Question: 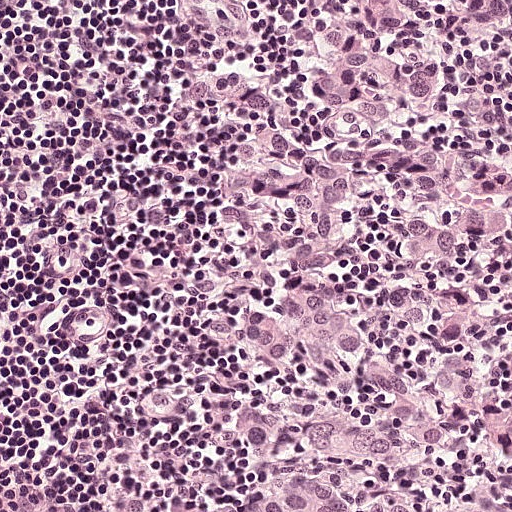
Lymph node section stained with H&E, from a whole-slide image of a breast-cancer sentinel node. Magnification about 20×, about 0.25 mm across the frame.
What fraction of the image area is metastatic tumour?

Choices:
 (A) none: no tumour is outlined
 (B) about 5% or less
 (C) about 10% to 20%
 (D) about 25% to 45%
 (E) about 50% or more

Answer: (E) about 50% or more
About 50% of the field is tumour.
Tumour region outline (a closed clockwise path, crop pixels): (334, 0), (511, 0), (511, 511), (246, 511), (244, 442), (263, 366), (219, 240), (216, 128), (186, 99), (194, 78), (260, 80), (328, 136), (322, 86), (340, 26).